Question: 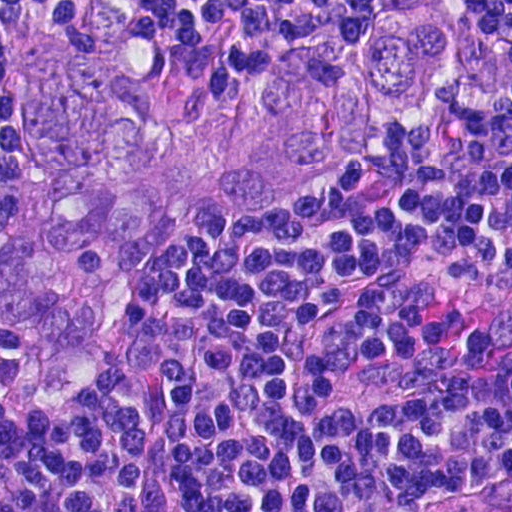
At roughly what magnification is this field shown?

Choices:
 (A) about 20×
 (B) about 40×
 (C) about 5×
 (D) about 10×
 (E) about 2.5×

Answer: (B) about 40×
A 0.12-mm field of an H&E-stained sentinel lymph node from a breast-cancer patient (whole-slide image), shown at about 40×.
The outlined metastatic tumour's edge, as a closed clockwise path of 17 points: (6, 1), (160, 60), (168, 116), (382, 15), (443, 12), (448, 72), (413, 116), (316, 182), (212, 221), (166, 253), (112, 353), (66, 384), (13, 362), (0, 326), (0, 228), (40, 146), (4, 39).
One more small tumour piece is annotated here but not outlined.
About 30% of this field is tumour.